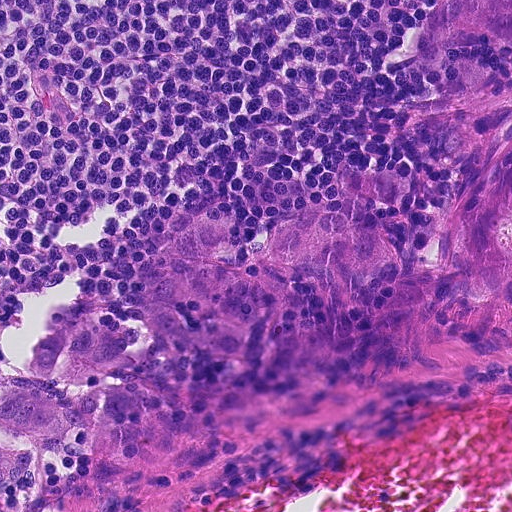
This is a crop of a whole-slide image: an H&E-stained breast-cancer sentinel lymph node section at roughly 20× magnification (the crop spans about 0.23 mm).
Three metastatic tumour regions, each outlined as a closed clockwise path in crop pixels (x, y), largest first: region 1: (340, 165), (390, 168), (414, 190), (386, 208), (380, 224), (396, 254), (392, 270), (360, 278), (310, 266), (295, 274), (247, 324), (246, 355), (230, 363), (164, 349), (152, 336), (112, 368), (185, 416), (188, 449), (176, 462), (125, 461), (84, 428), (52, 440), (0, 425), (0, 396), (22, 389), (71, 394), (25, 368), (52, 327), (84, 314), (132, 327), (171, 218), (235, 208), (236, 241), (228, 256), (216, 255), (248, 263), (268, 217), (282, 208), (340, 209); region 2: (430, 0), (511, 0), (511, 44), (478, 40), (497, 63), (508, 90), (511, 120), (492, 145), (465, 154), (437, 144), (434, 112), (462, 58), (434, 51), (413, 31), (431, 7); region 3: (511, 146), (511, 317), (454, 282), (454, 224), (488, 172).
Tumour covers about 20% of the frame.